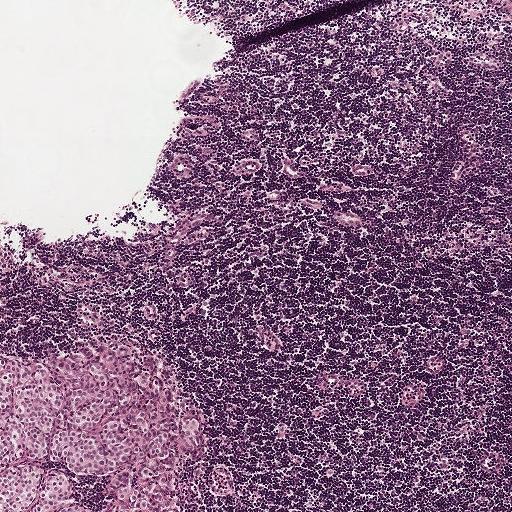
H&E-stained section of a sentinel lymph node (breast cancer), from a whole-slide image, viewed at about 5×: the field is about 1 mm across.
Tumour region outline (a closed clockwise path, crop pixels): (105, 333), (118, 336), (144, 344), (202, 411), (194, 447), (175, 466), (179, 511), (0, 511), (0, 351), (44, 357).
Tumour covers about 10% of the frame.